This is a crop of a whole-slide image: an H&E-stained breast-cancer sentinel lymph node section at roughly 20× magnification (the crop spans about 0.25 mm).
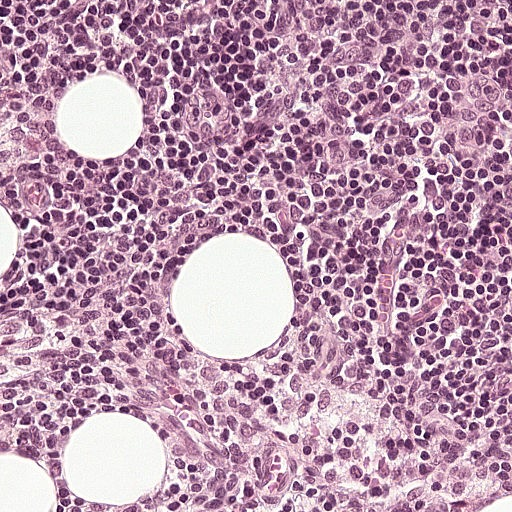
Question: Does this lymph node field contain metastatic tumour?
Answer: No. No metastatic tumour is outlined in this field.